Image:
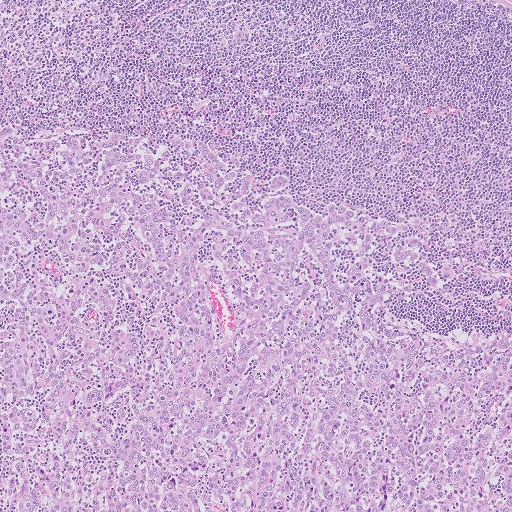
This is a crop of a whole-slide image: an H&E-stained breast-cancer sentinel lymph node section at roughly 5× magnification (the crop spans about 1.0 mm).
Question:
Describe where the metastatic carcinoma lies in this crop.
Answer:
One metastatic tumour region; its boundary, reduced to 13 corners and listed clockwise: (0, 93), (48, 120), (213, 145), (324, 196), (410, 199), (446, 216), (471, 246), (416, 305), (450, 328), (488, 329), (511, 313), (511, 511), (0, 511).
Tumour covers about 65% of the frame.